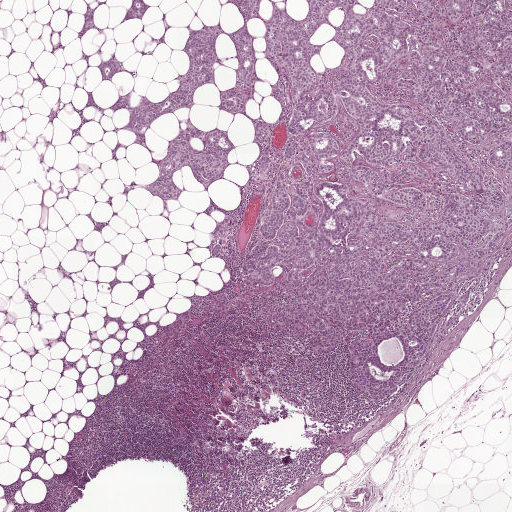
Lymph node section stained with H&E, from a whole-slide image of a breast-cancer sentinel node. Magnification about 2.5×, about 2.0 mm across the frame.
Six metastatic tumour regions, each outlined as a closed clockwise path in crop pixels (x, y), largest first: region 1: (234, 0), (300, 21), (305, 0), (511, 0), (511, 131), (458, 153), (506, 198), (475, 245), (504, 237), (391, 324), (469, 290), (439, 321), (461, 318), (371, 400), (349, 348), (385, 336), (383, 336), (344, 340), (313, 355), (257, 317), (286, 266), (263, 287), (238, 262), (284, 163), (146, 184), (188, 127), (249, 167), (257, 121), (295, 146), (266, 24), (245, 113), (217, 103), (224, 34), (213, 84), (143, 143), (113, 101), (175, 93); region 2: (511, 142), (511, 185), (510, 179), (507, 174), (496, 168), (491, 165), (488, 160), (487, 154), (490, 148), (495, 145), (501, 143); region 3: (231, 220), (230, 227), (231, 231), (225, 235), (225, 242), (223, 249), (218, 255), (215, 257), (211, 257), (211, 252), (209, 246), (214, 232), (224, 221); region 4: (134, 0), (144, 0), (147, 2), (148, 8), (142, 17), (131, 19), (125, 18), (126, 13); region 5: (114, 60), (117, 64), (118, 69), (115, 74), (106, 79), (102, 76), (98, 66); region 6: (87, 92), (91, 93), (92, 98), (97, 104), (97, 108), (91, 105), (85, 107), (88, 96).
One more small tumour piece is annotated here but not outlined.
Tumour covers about 35% of the frame.